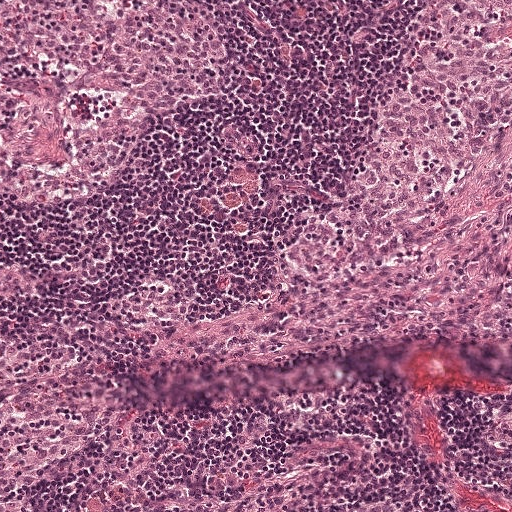
Lymph node section stained with H&E, from a whole-slide image of a breast-cancer sentinel node. Magnification about 10×, about 0.5 mm across the frame.